Lymph node section stained with H&E, from a whole-slide image of a breast-cancer sentinel node. Magnification about 2.5×, about 1.9 mm across the frame.
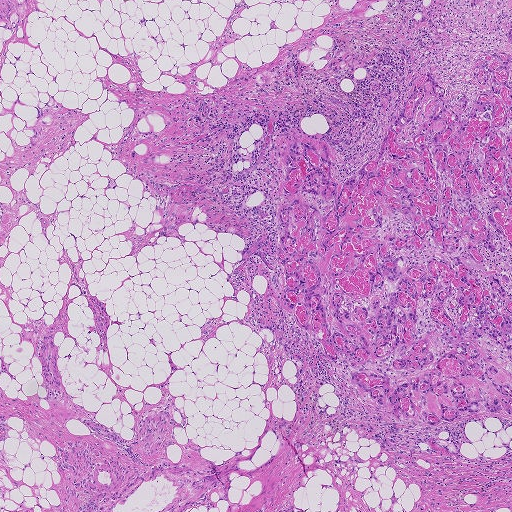
Boundaries of two metastatic tumour regions, simplified and listed clockwise, largest first: region 1: (511, 20), (511, 414), (401, 421), (357, 393), (358, 371), (338, 355), (329, 360), (277, 305), (286, 282), (275, 255), (284, 202), (276, 166), (287, 143), (310, 135), (327, 142), (331, 178), (344, 182), (376, 153), (425, 71), (452, 99), (490, 89), (472, 64), (484, 51), (508, 53); region 2: (471, 0), (511, 0), (511, 9), (506, 10), (504, 7), (488, 15), (471, 10).
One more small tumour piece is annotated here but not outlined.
The annotated tumour makes up about 25% of the crop.